Question: 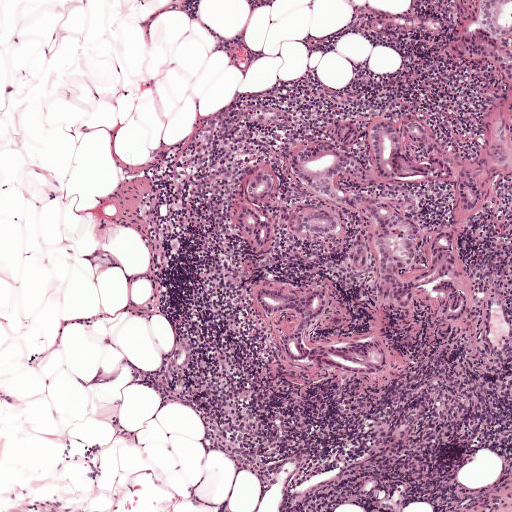
H&E-stained section of a sentinel lymph node (breast cancer), from a whole-slide image, viewed at about 5×: the field is about 1 mm across.
Estimate the proportion of this field that is metastatic tumour.

Choices:
 (A) none: no tumour is outlined
 (B) about 25% to 45%
 (C) about 10% to 20%
 (D) about 5% or less
 (E) about 50% or more

Answer: (C) about 10% to 20%
About 20% of the field is tumour.
One metastatic tumour region; its boundary, reduced to 24 corners and listed clockwise: (483, 0), (511, 0), (511, 187), (503, 179), (453, 249), (464, 283), (501, 290), (510, 352), (481, 366), (418, 293), (409, 314), (378, 314), (406, 368), (387, 392), (298, 378), (239, 269), (234, 210), (296, 147), (378, 111), (408, 114), (475, 160), (506, 94), (498, 70), (460, 47).